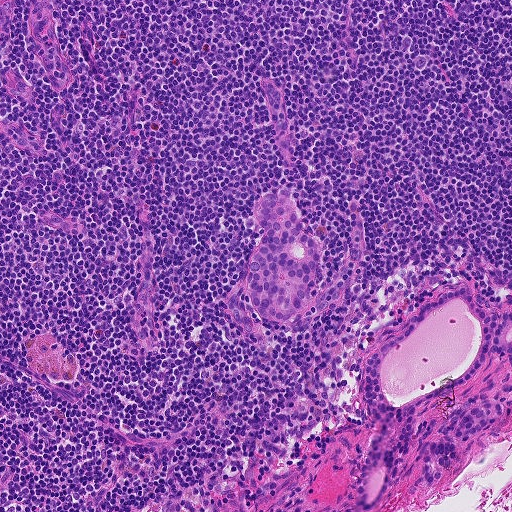
H&E-stained section of a sentinel lymph node (breast cancer), from a whole-slide image, viewed at about 10×: the field is about 0.46 mm across.
Three metastatic tumour regions, each outlined as a closed clockwise path in crop pixels (x, y), largest first: region 1: (455, 286), (472, 286), (476, 303), (488, 315), (511, 311), (511, 357), (489, 356), (470, 382), (414, 412), (412, 438), (394, 456), (388, 489), (370, 511), (363, 511), (357, 496), (359, 470), (378, 424), (364, 404), (366, 360), (400, 333), (420, 304); region 2: (267, 195), (294, 200), (302, 227), (307, 234), (322, 242), (313, 304), (294, 320), (285, 323), (268, 321), (256, 310), (248, 294), (248, 261), (263, 230), (252, 212), (254, 204); region 3: (482, 394), (502, 406), (500, 424), (470, 442), (462, 444), (454, 440), (458, 448), (458, 458), (454, 465), (446, 469), (438, 484), (430, 486), (424, 481), (418, 464), (413, 462), (417, 449), (423, 444), (440, 438), (438, 432), (445, 417), (474, 395).
Tumour covers about 10% of the frame.